Image:
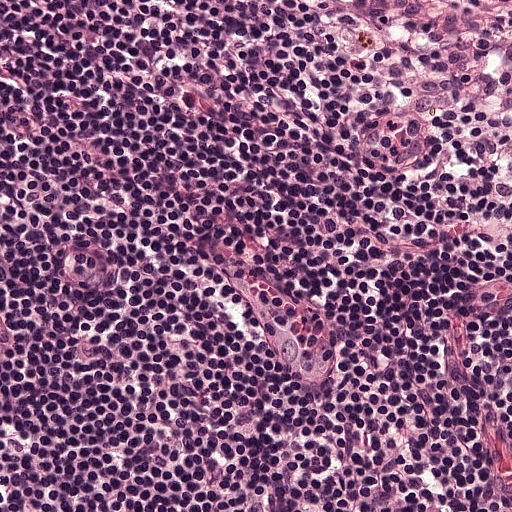
This is a crop of a whole-slide image: an H&E-stained breast-cancer sentinel lymph node section at roughly 20× magnification (the crop spans about 0.25 mm).
Question:
Is any metastatic breast cancer visible in this crop?
Answer:
No. No metastatic tumour is outlined in this field.